A 0.25-mm field of an H&E-stained sentinel lymph node from a breast-cancer patient (whole-slide image), shown at about 20×.
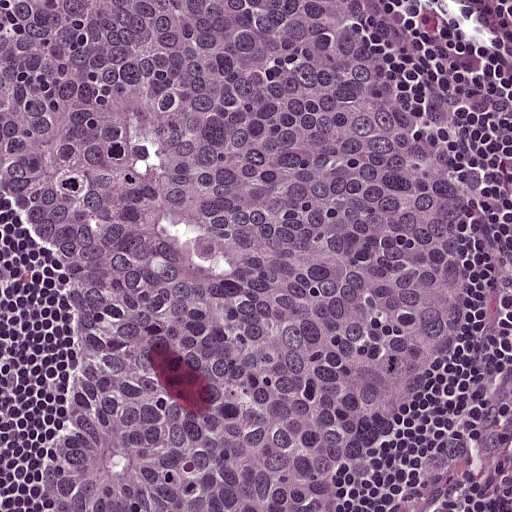
The outlined metastatic tumour's edge, as a closed clockwise path of 12 points: (0, 0), (351, 0), (428, 96), (485, 262), (484, 304), (448, 384), (354, 476), (332, 511), (28, 511), (68, 332), (45, 248), (0, 196).
The annotated tumour makes up about 80% of the crop.